Lymph node section stained with H&E, from a whole-slide image of a breast-cancer sentinel node. Magnification about 20×, about 0.25 mm across the frame.
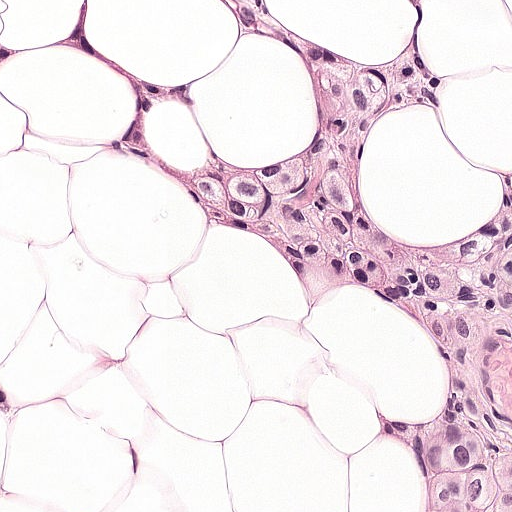
Metastatic tumour outline, simplified to 36 points and listed clockwise in crop pixels (x, y): (223, 0), (284, 0), (329, 39), (386, 46), (433, 34), (436, 85), (388, 108), (367, 150), (366, 206), (379, 224), (454, 227), (486, 196), (506, 150), (511, 511), (418, 511), (408, 462), (385, 428), (434, 392), (434, 357), (417, 322), (362, 291), (293, 292), (230, 223), (147, 180), (117, 104), (136, 76), (174, 76), (186, 92), (162, 104), (158, 127), (179, 142), (300, 144), (305, 107), (294, 69), (278, 46), (232, 24).
Tumour covers about 30% of the frame.